Question: 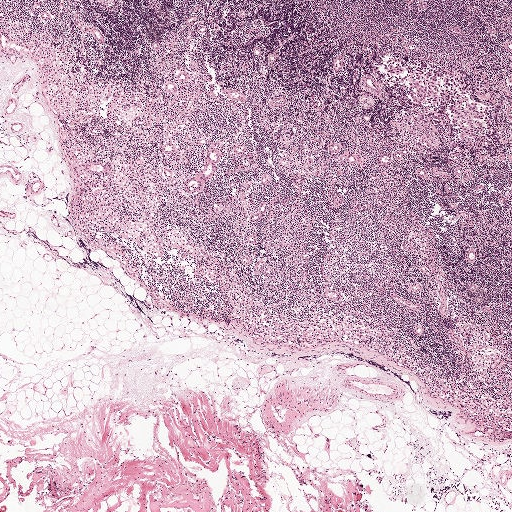
This is a crop of a whole-slide image: an H&E-stained breast-cancer sentinel lymph node section at roughly 2.5× magnification (the crop spans about 2.0 mm).
Estimate the proportion of this field that is metastatic tumour.

Choices:
 (A) about 25% to 45%
 (B) about 5% or less
 (C) none: no tumour is outlined
 (D) about 10% to 20%
 (E) about 50% or more

Answer: (B) about 5% or less
Under 5% of the field is tumour.
Outlines of two tumour regions, largest first (closed clockwise paths, crop pixels): region 1: (389, 58), (408, 59), (416, 65), (449, 71), (464, 79), (470, 86), (467, 95), (494, 113), (496, 127), (494, 132), (489, 134), (486, 125), (478, 134), (464, 132), (454, 122), (450, 108), (444, 111), (430, 103), (422, 106), (411, 100), (408, 86), (391, 81), (384, 71), (382, 66); region 2: (422, 111), (428, 114), (441, 115), (446, 118), (445, 124), (442, 126), (433, 122), (416, 123), (414, 118), (419, 112).